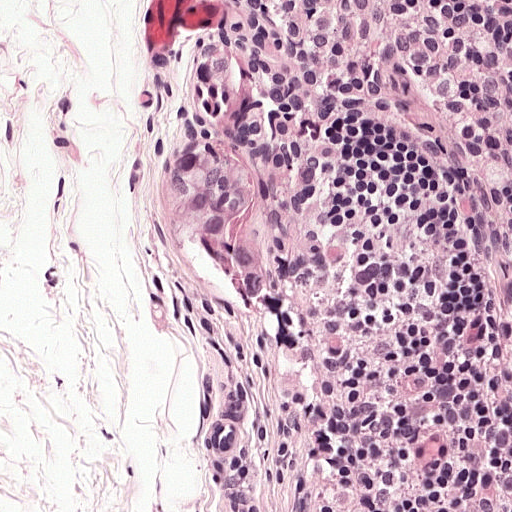
Lymph node section stained with H&E, from a whole-slide image of a breast-cancer sentinel node. Magnification about 20×, about 0.25 mm across the frame.
Question: Which parts of this field are metastatic tumour?
Answer: The outlined metastatic tumour's edge, as a closed clockwise path of 13 points: (200, 127), (229, 134), (256, 166), (260, 196), (254, 227), (268, 256), (272, 284), (248, 300), (179, 243), (161, 220), (149, 192), (154, 162), (172, 138).
About 5% of the image area is annotated as tumour.